A 0.23-mm field of an H&E-stained sentinel lymph node from a breast-cancer patient (whole-slide image), shown at about 20×.
Question: 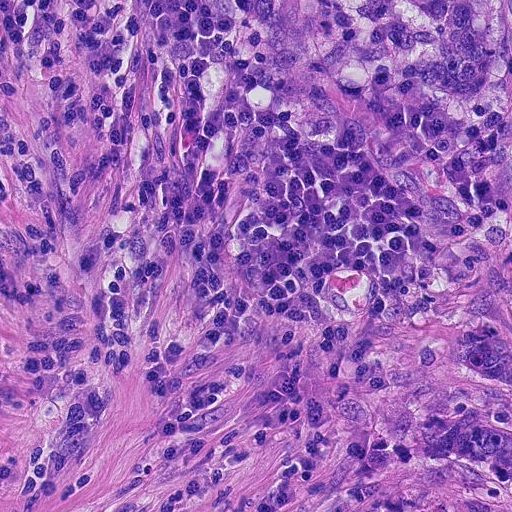
What fraction of the image area is metastatic tumour?

Choices:
 (A) about 25% to 45%
 (B) about 5% or less
 (C) about 10% to 20%
 (D) none: no tumour is outlined
 (E) about 50% or more

Answer: (A) about 25% to 45%
About 45% of the field is tumour.
The outlined metastatic tumour's edge, as a closed clockwise path of 10 points: (203, 0), (511, 0), (511, 511), (88, 511), (240, 400), (287, 332), (382, 290), (424, 232), (373, 165), (230, 87).